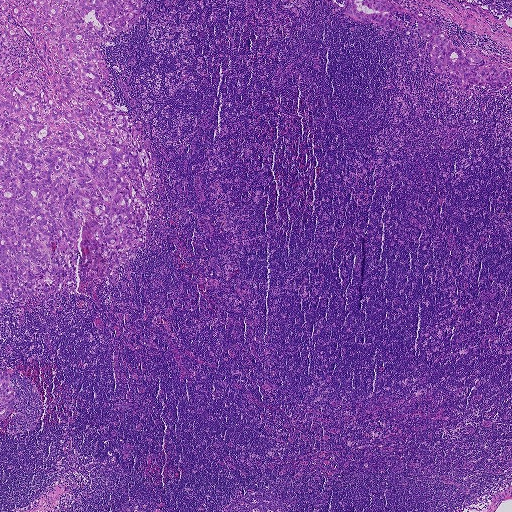
This is a crop of a whole-slide image: an H&E-stained breast-cancer sentinel lymph node section at roughly 2.5× magnification (the crop spans about 1.9 mm).
Boundaries of three metastatic tumour regions, simplified and listed clockwise, largest first: region 1: (0, 0), (143, 0), (133, 23), (100, 50), (109, 75), (104, 88), (154, 164), (139, 251), (108, 266), (97, 284), (80, 271), (25, 302), (0, 304); region 2: (346, 0), (385, 0), (412, 10), (425, 23), (435, 24), (464, 58), (478, 52), (488, 67), (496, 63), (509, 71), (511, 84), (504, 88), (475, 84), (468, 91), (452, 87), (456, 80), (449, 77), (449, 68), (445, 65), (443, 73), (438, 73), (432, 67), (428, 40), (418, 34), (417, 23), (410, 23), (406, 12), (394, 13), (403, 26), (397, 30), (396, 26), (383, 28), (357, 20), (346, 12); region 3: (0, 370), (5, 370), (8, 375), (8, 385), (13, 388), (14, 394), (13, 406), (0, 422).
The annotated tumour makes up about 15% of the crop.